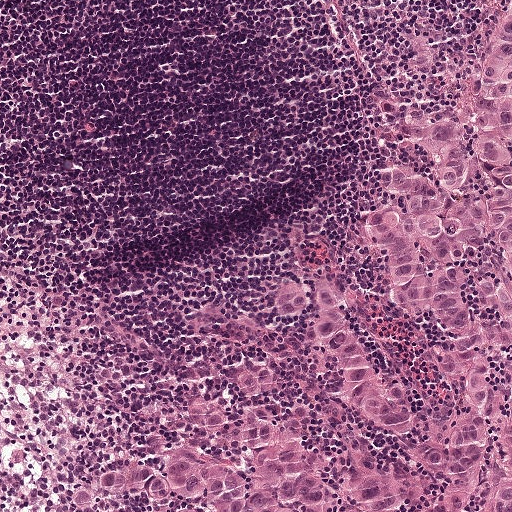
A 0.5-mm field of an H&E-stained sentinel lymph node from a breast-cancer patient (whole-slide image), shown at about 10×.
Question: Show where the tumour is in this image.
Answer: Metastatic tumour outline, simplified to 14 points and listed clockwise in crop pixels (x, y): (502, 0), (511, 0), (511, 511), (18, 511), (25, 489), (59, 488), (126, 438), (177, 379), (219, 357), (256, 284), (380, 208), (384, 229), (393, 100), (475, 62).
Tumour covers about 45% of the frame.